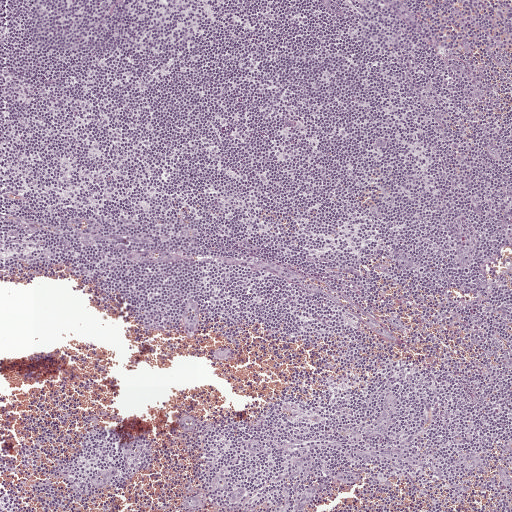
This is a crop of a whole-slide image: an H&E-stained breast-cancer sentinel lymph node section at roughly 5× magnification (the crop spans about 1 mm).